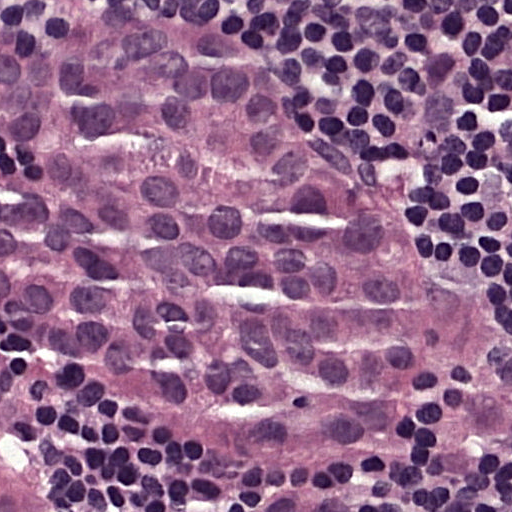
This is a crop of a whole-slide image: an H&E-stained breast-cancer sentinel lymph node section at roughly 40× magnification (the crop spans about 0.12 mm).
Outlines of two tumour regions, largest first (closed clockwise paths, crop pixels): region 1: (43, 0), (184, 2), (447, 260), (479, 346), (458, 432), (385, 483), (383, 511), (181, 511), (98, 450), (0, 311), (0, 29); region 2: (0, 443), (30, 481), (62, 511), (0, 511).
About 70% of the image area is annotated as tumour.